Image:
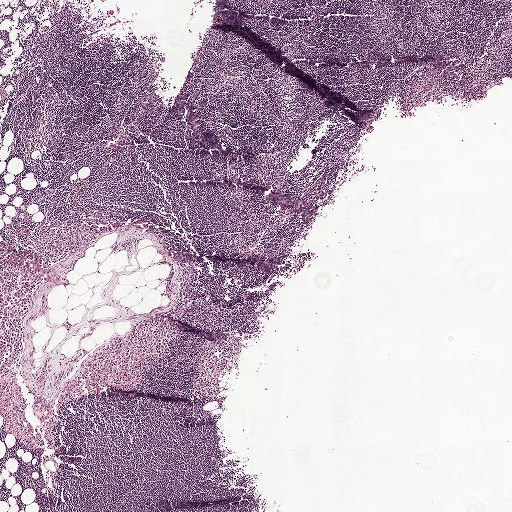
A 2.0-mm field of an H&E-stained sentinel lymph node from a breast-cancer patient (whole-slide image), shown at about 2.5×.
Question:
Is any metastatic breast cancer visible in this crop?
Answer:
Yes.
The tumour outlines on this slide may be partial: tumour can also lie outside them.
Metastatic tumour outline, simplified to 13 points and listed clockwise in crop pixels (x, y): (14, 268), (24, 269), (32, 276), (32, 288), (29, 295), (27, 308), (23, 316), (17, 338), (10, 344), (4, 344), (0, 342), (0, 278), (9, 270).
The annotated tumour makes up under 5% of the crop.